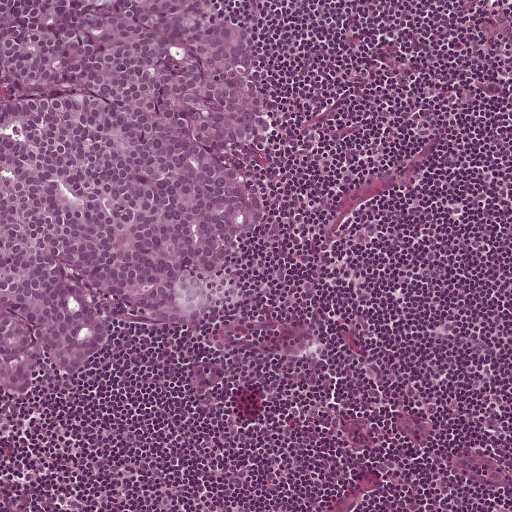
H&E-stained section of a sentinel lymph node (breast cancer), from a whole-slide image, viewed at about 10×: the field is about 0.5 mm across.
Metastatic tumour outline, simplified to 9 points and listed clockwise in crop pixels (x, y): (0, 0), (222, 0), (257, 53), (270, 103), (256, 236), (210, 323), (118, 339), (30, 401), (0, 401).
About 35% of the image area is annotated as tumour.